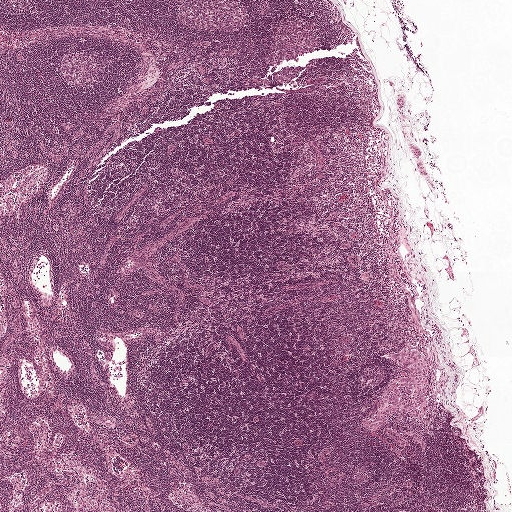
H&E-stained section of a sentinel lymph node (breast cancer), from a whole-slide image, viewed at about 2.5×: the field is about 2.0 mm across.
Metastatic tumour outline, simplified to 18 points and listed clockwise in crop pixels (x, y): (407, 346), (419, 349), (429, 359), (431, 412), (427, 418), (416, 420), (400, 409), (382, 428), (376, 431), (370, 431), (362, 426), (361, 422), (377, 410), (391, 383), (398, 378), (409, 376), (404, 366), (387, 355).
Under 5% of the image area is annotated as tumour.